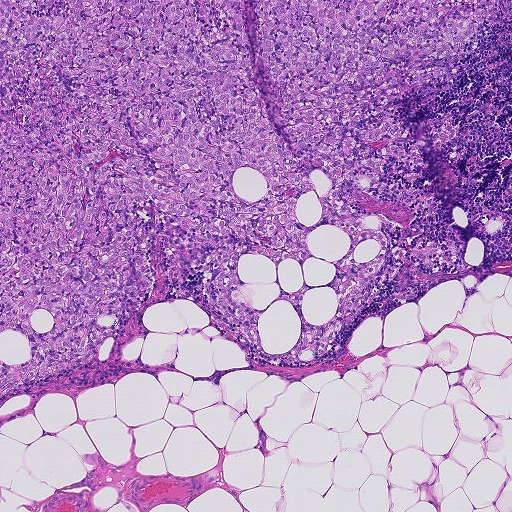
This is a crop of a whole-slide image: an H&E-stained breast-cancer sentinel lymph node section at roughly 5× magnification (the crop spans about 0.93 mm).
The outlined metastatic tumour's edge, as a closed clockwise path of 24 points: (0, 0), (499, 0), (472, 52), (431, 60), (419, 68), (448, 72), (367, 120), (445, 115), (457, 133), (426, 146), (420, 180), (392, 157), (379, 184), (352, 191), (387, 252), (328, 351), (286, 360), (254, 346), (198, 271), (166, 277), (158, 242), (149, 292), (117, 336), (0, 397).
About 50% of the image area is annotated as tumour.